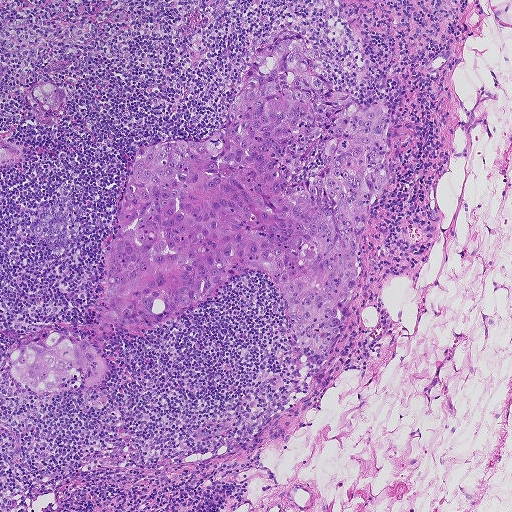
A 0.93-mm field of an H&E-stained sentinel lymph node from a breast-cancer patient (whole-slide image), shown at about 5×.
Boundaries of four metastatic tumour regions, simplified and listed clockwise, largest first: region 1: (290, 32), (306, 41), (329, 84), (357, 106), (388, 114), (395, 179), (361, 234), (350, 312), (325, 362), (309, 362), (299, 348), (284, 296), (253, 271), (144, 331), (111, 326), (100, 315), (108, 246), (139, 151), (213, 135), (260, 49); region 2: (42, 329), (59, 331), (92, 345), (103, 360), (106, 377), (92, 388), (94, 397), (102, 394), (110, 396), (108, 405), (100, 407), (92, 406), (82, 391), (84, 382), (79, 375), (71, 377), (57, 389), (49, 393), (24, 386), (10, 374), (7, 357), (16, 342); region 3: (46, 81), (55, 83), (62, 89), (64, 97), (63, 106), (56, 111), (47, 111), (39, 108), (29, 94), (32, 86); region 4: (0, 142), (14, 144), (20, 148), (20, 155), (14, 160), (0, 164).
The annotated tumour makes up about 25% of the crop.